Image:
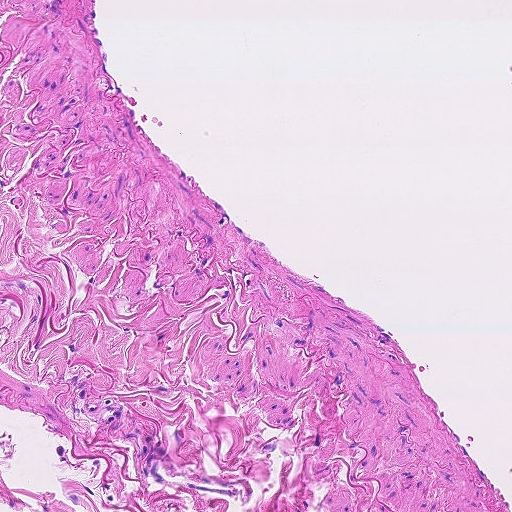
Lymph node section stained with H&E, from a whole-slide image of a breast-cancer sentinel node. Magnification about 10×, about 0.46 mm across the frame.
Question:
Is there metastatic carcinoma in this field?
Answer:
No, this field holds no outlined metastasis.